Image:
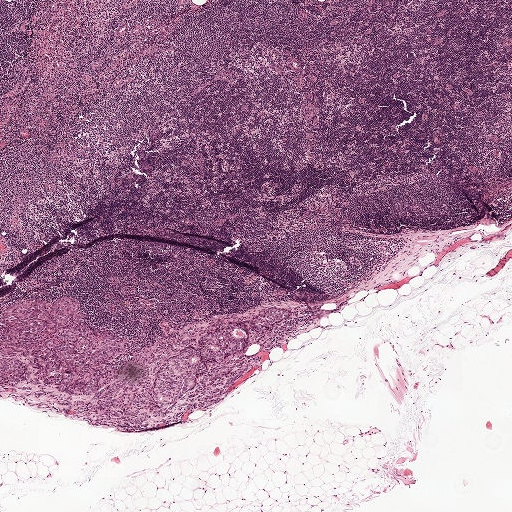
Lymph node section stained with H&E, from a whole-slide image of a breast-cancer sentinel node. Magnification about 2.5×, about 2.0 mm across the frame.
Question:
Outline the metastatic carcinoma in this image, as closed paths of (x, y) pixel coordinates.
Answer:
One metastatic tumour region; its boundary, reduced to 22 corners and listed clockwise: (62, 296), (127, 341), (112, 368), (165, 341), (197, 341), (219, 322), (244, 323), (250, 343), (261, 334), (253, 315), (264, 307), (289, 310), (295, 327), (267, 351), (246, 347), (261, 364), (198, 412), (110, 427), (32, 397), (35, 385), (0, 389), (3, 309).
About 10% of this field is tumour.